Image:
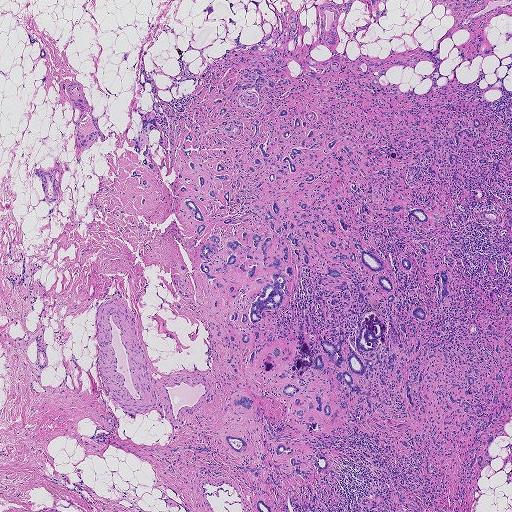
H&E-stained section of a sentinel lymph node (breast cancer), from a whole-slide image, viewed at about 2.5×: the field is about 1.9 mm across.
Question:
Is there metastatic carcinoma in this field?
Answer:
Yes.
Outlines of the eight largest metastatic tumour regions, each a closed clockwise path in crop pixels (x, y), largest first: region 1: (270, 34), (344, 70), (431, 52), (379, 82), (485, 99), (479, 140), (509, 169), (467, 170), (493, 204), (456, 204), (429, 234), (455, 262), (438, 350), (511, 328), (508, 436), (462, 479), (368, 422), (302, 430), (272, 349), (310, 269), (253, 365), (200, 273), (180, 151), (219, 71); region 2: (137, 110), (165, 116), (167, 119), (164, 121), (159, 121), (159, 127), (165, 139), (165, 148), (157, 144), (159, 131), (155, 129), (151, 130), (148, 134), (156, 171), (155, 173), (145, 169), (144, 173), (145, 177), (151, 184), (153, 189), (144, 190), (142, 195), (147, 202), (143, 204), (136, 198), (132, 199), (131, 194), (138, 188), (139, 183), (136, 178), (127, 177), (129, 172), (136, 166), (141, 158), (140, 154), (135, 153), (131, 145), (140, 121), (140, 117); region 3: (264, 415), (271, 423), (279, 426), (283, 424), (284, 426), (282, 431), (283, 433), (292, 435), (284, 438), (281, 439), (281, 442), (278, 442), (272, 439), (270, 440), (268, 439), (267, 436), (270, 436), (266, 430), (265, 435), (263, 430), (262, 425), (266, 424); region 4: (361, 0), (384, 0), (381, 1), (379, 3), (379, 13), (379, 17), (377, 19), (371, 24), (367, 29), (361, 31), (355, 35), (354, 34), (354, 30), (355, 27), (365, 24), (370, 20), (370, 17), (369, 9), (363, 1); region 5: (310, 453), (315, 455), (320, 453), (321, 456), (326, 458), (330, 464), (330, 466), (334, 472), (334, 477), (332, 478), (328, 469), (322, 470), (315, 467), (308, 459), (308, 454); region 6: (226, 435), (248, 439), (245, 451), (241, 453), (236, 453), (225, 440); region 7: (453, 0), (484, 0), (484, 4), (465, 10), (463, 9), (455, 11), (452, 8), (454, 3); region 8: (242, 396), (244, 396), (251, 398), (253, 400), (251, 408), (247, 409), (240, 406), (234, 407), (232, 405), (232, 403), (233, 398), (236, 398), (238, 400).
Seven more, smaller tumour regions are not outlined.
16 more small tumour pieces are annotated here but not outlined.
The annotated tumour makes up about 40% of the crop.